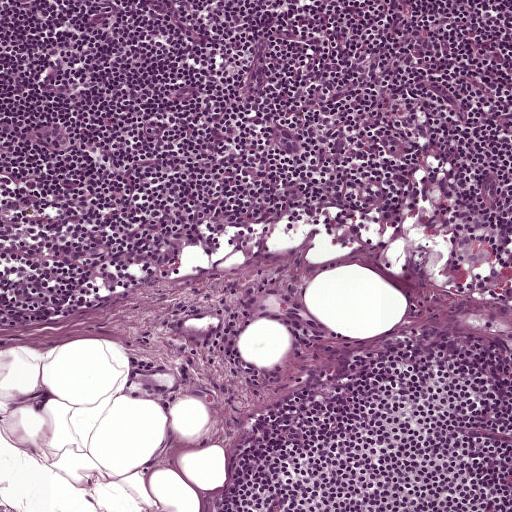
A 0.5-mm field of an H&E-stained sentinel lymph node from a breast-cancer patient (whole-slide image), shown at about 10×.